Lymph node section stained with H&E, from a whole-slide image of a breast-cancer sentinel node. Magnification about 5×, about 1 mm across the frame.
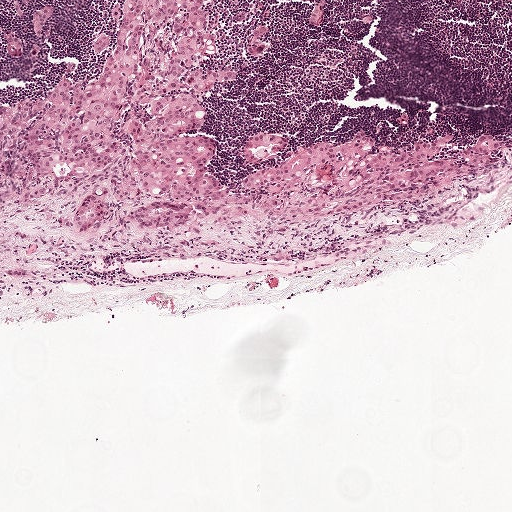
This field holds annotated metastatic tumour.
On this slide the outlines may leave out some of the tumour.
Outlines of three tumour regions, largest first (closed clockwise paths, crop pixels): region 1: (125, 0), (211, 0), (206, 67), (240, 74), (198, 97), (226, 184), (259, 166), (242, 143), (256, 127), (295, 146), (358, 128), (380, 146), (489, 130), (501, 155), (342, 213), (233, 200), (171, 229), (0, 219), (0, 103), (98, 74), (93, 41); region 2: (262, 22), (266, 23), (266, 30), (262, 37), (266, 42), (266, 45), (264, 51), (259, 54), (247, 50), (246, 47), (252, 30); region 3: (319, 0), (326, 0), (324, 10), (321, 15), (319, 17), (316, 24), (312, 25), (309, 23), (308, 20), (314, 7), (315, 4).
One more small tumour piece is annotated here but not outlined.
The annotated tumour makes up about 20% of the crop.